H&E-stained section of a sentinel lymph node (breast cancer), from a whole-slide image, viewed at about 20×: the field is about 0.25 mm across.
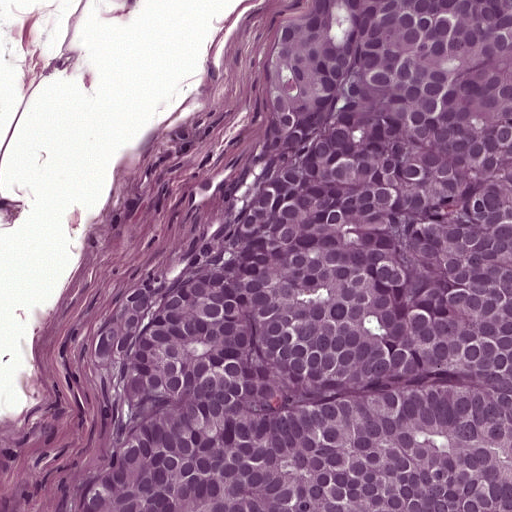
Metastatic tumour outline, simplified to 11 points and listed clockwise in crop pixels (x, y): (287, 0), (511, 0), (511, 511), (60, 511), (102, 454), (112, 388), (88, 356), (106, 305), (180, 276), (246, 172), (279, 98).
Tumour covers about 65% of the frame.